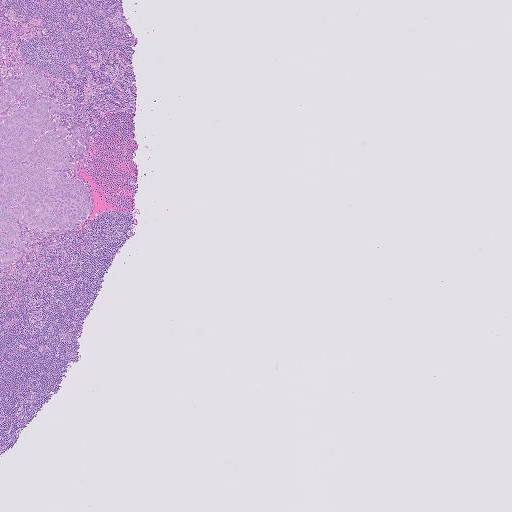
Lymph node section stained with H&E, from a whole-slide image of a breast-cancer sentinel node. Magnification about 2.5×, about 2.0 mm across the frame.
The outlined metastatic tumour's edge, as a closed clockwise path of 19 points: (0, 33), (7, 45), (1, 77), (11, 75), (22, 63), (33, 65), (48, 77), (49, 92), (72, 105), (80, 119), (89, 124), (90, 153), (78, 163), (77, 177), (93, 197), (86, 223), (28, 244), (18, 261), (2, 265).
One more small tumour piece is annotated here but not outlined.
Tumour covers about 5% of the frame.